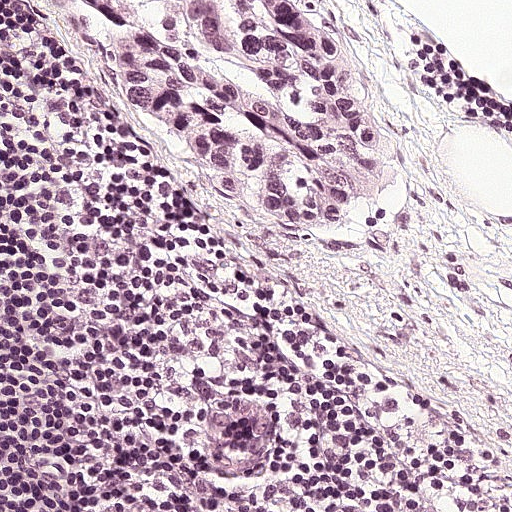
H&E-stained section of a sentinel lymph node (breast cancer), from a whole-slide image, viewed at about 20×: the field is about 0.25 mm across.
Question: Is any metastatic breast cancer visible in this crop?
Answer: Yes.
One metastatic tumour region; its boundary, reduced to 12 corners and listed clockwise: (298, 0), (347, 37), (356, 87), (381, 112), (388, 162), (374, 226), (346, 245), (312, 245), (232, 206), (147, 120), (101, 29), (66, 2).
About 20% of the image area is annotated as tumour.